Image:
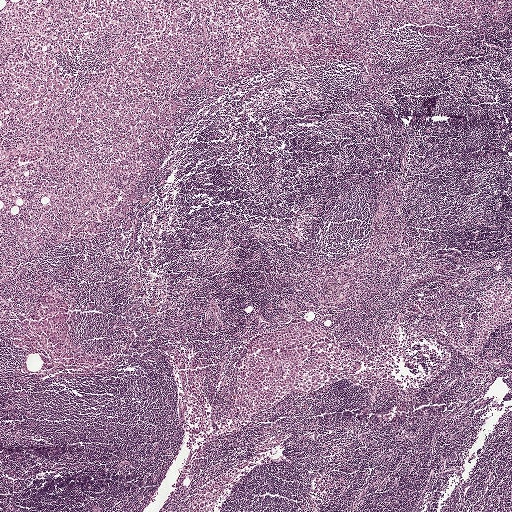
A 2.0-mm field of an H&E-stained sentinel lymph node from a breast-cancer patient (whole-slide image), shown at about 2.5×.
Question:
Which parts of this field are metastatic tumour?
Answer:
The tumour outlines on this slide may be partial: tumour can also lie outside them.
Boundaries of three metastatic tumour regions, simplified and listed clockwise, largest first: region 1: (17, 0), (128, 0), (128, 5), (91, 52), (56, 59), (72, 76), (62, 104), (47, 123), (14, 143), (0, 119), (0, 6), (11, 6); region 2: (83, 161), (115, 163), (122, 169), (122, 177), (91, 216), (47, 240), (35, 253), (0, 276), (0, 254), (10, 242), (33, 188), (44, 180), (68, 177); region 3: (294, 352), (326, 366), (338, 368), (340, 376), (338, 380), (317, 390), (290, 393), (264, 412), (239, 412), (233, 409), (231, 402), (234, 380), (242, 359), (250, 356).
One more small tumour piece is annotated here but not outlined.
About 10% of the image area is annotated as tumour.